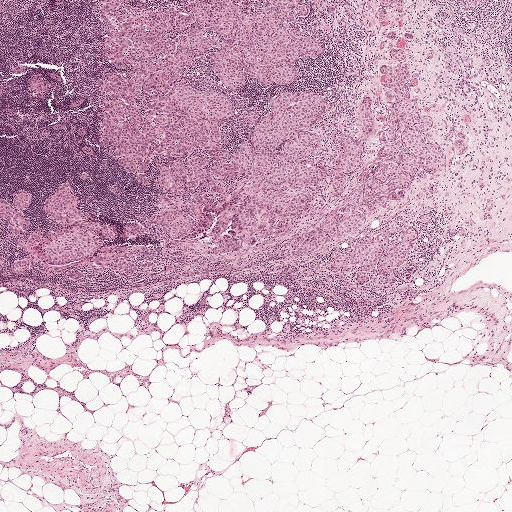
Lymph node section stained with H&E, from a whole-slide image of a breast-cancer sentinel node. Magnification about 2.5×, about 2.0 mm across the frame.
This field holds annotated metastatic tumour.
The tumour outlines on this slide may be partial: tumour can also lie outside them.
Boundaries of two metastatic tumour regions, simplified and listed clockwise, largest first: region 1: (264, 2), (326, 48), (296, 60), (297, 78), (287, 85), (260, 86), (247, 72), (231, 90), (205, 58), (182, 66), (183, 88), (229, 94), (237, 112), (223, 124), (221, 155), (158, 156), (148, 188), (122, 172), (103, 144), (97, 82), (124, 71), (103, 59), (102, 40), (142, 9); region 2: (391, 51), (407, 51), (409, 75), (417, 80), (409, 90), (420, 111), (433, 118), (424, 140), (439, 145), (445, 164), (414, 179), (401, 200), (379, 205), (354, 235), (295, 259), (290, 249), (307, 231), (323, 228), (377, 165), (393, 110), (379, 68), (394, 63).
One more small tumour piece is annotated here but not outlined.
About 10% of the image area is annotated as tumour.